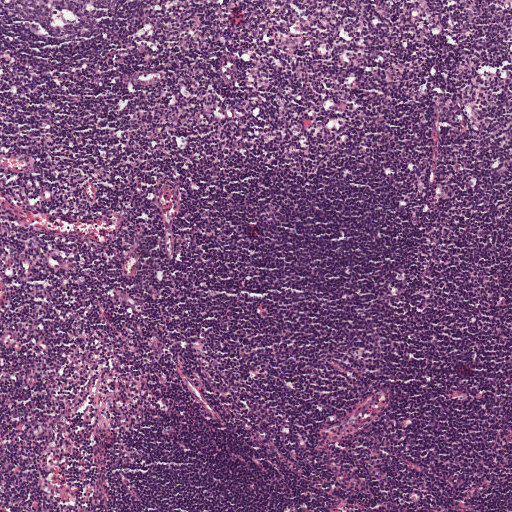
H&E-stained section of a sentinel lymph node (breast cancer), from a whole-slide image, viewed at about 5×: the field is about 1 mm across.